Question: 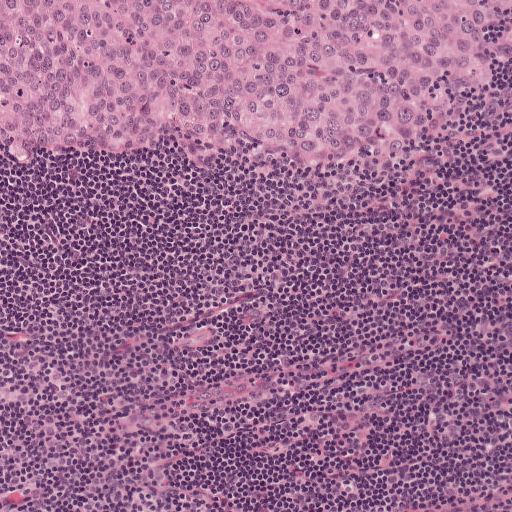
Lymph node section stained with H&E, from a whole-slide image of a breast-cancer sentinel node. Magnification about 10×, about 0.5 mm across the frame.
What fraction of the image area is metastatic tumour?

Choices:
 (A) about 25% to 45%
 (B) about 5% or less
 (C) about 10% to 20%
 (D) none: no tumour is outlined
 (E) about 50% or more

Answer: (A) about 25% to 45%
About 30% of the field is tumour.
Metastatic tumour outline, simplified to 7 points and listed clockwise in crop pixels (x, y): (0, 0), (511, 0), (511, 84), (452, 136), (366, 167), (94, 172), (0, 152).